Question: 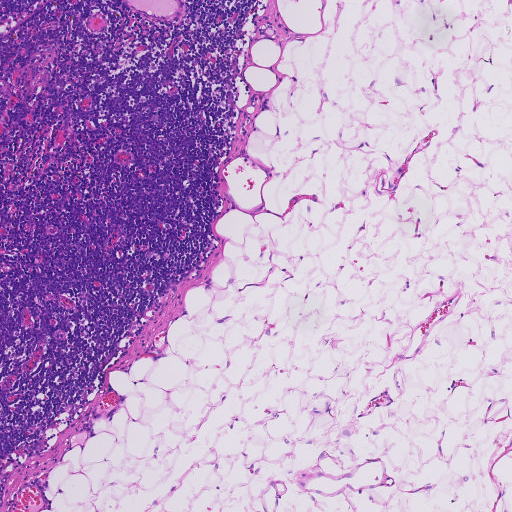
At roughly what magnification is this field shown?

Choices:
 (A) about 20×
 (B) about 2.5×
 (C) about 5×
 (D) about 40×
 (E) about 10×

Answer: (C) about 5×
H&E-stained section of a sentinel lymph node (breast cancer), from a whole-slide image, viewed at about 5×: the field is about 0.93 mm across.